H&E-stained section of a sentinel lymph node (breast cancer), from a whole-slide image, viewed at about 20×: the field is about 0.25 mm across.
Image:
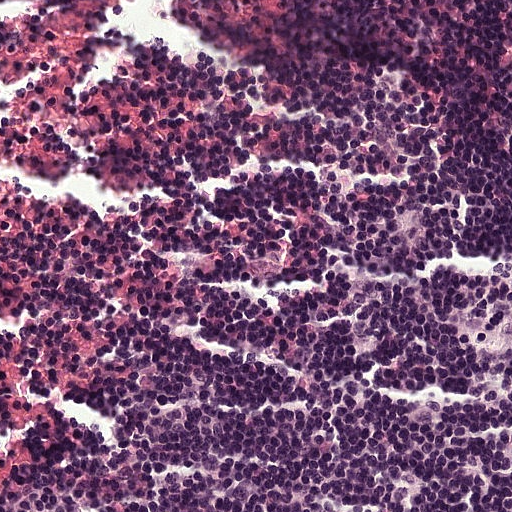
Question:
Is there metastatic carcinoma in this field?
Answer:
No, this field holds no outlined metastasis.